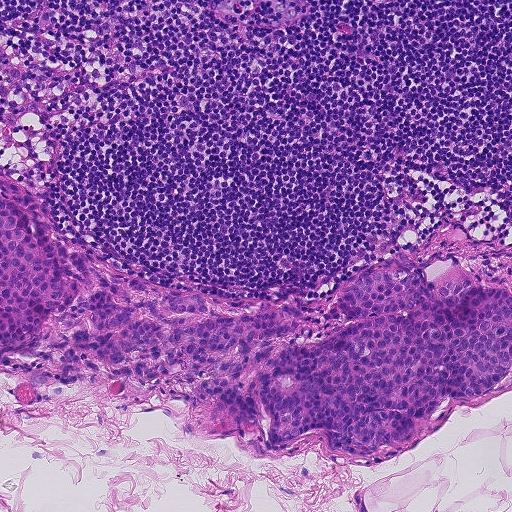
A 0.46-mm field of an H&E-stained sentinel lymph node from a breast-cancer patient (whole-slide image), shown at about 10×.
Tumour region outline (a closed clockwise path, crop pixels): (0, 163), (60, 230), (167, 287), (289, 308), (360, 271), (434, 253), (511, 294), (511, 375), (480, 399), (450, 402), (449, 422), (432, 434), (358, 464), (320, 429), (266, 449), (181, 385), (40, 383), (0, 370).
Tumour covers about 30% of the frame.